Question: 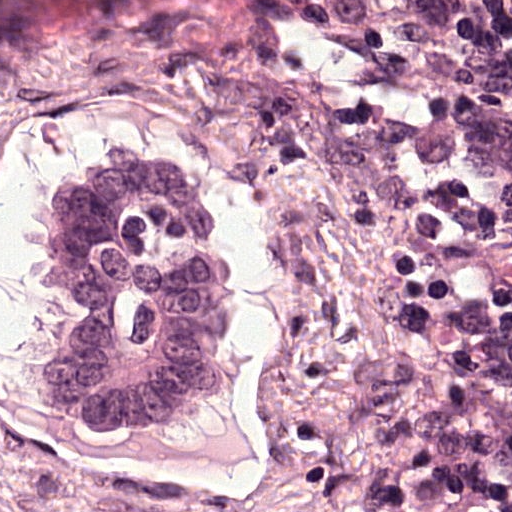
At roughly what magnification is this field shown?

Choices:
 (A) about 10×
 (B) about 5×
 (C) about 40×
 (D) about 20×
 (E) about 2.5×

Answer: (C) about 40×
A 0.12-mm field of an H&E-stained sentinel lymph node from a breast-cancer patient (whole-slide image), shown at about 40×.
Metastatic tumour outline, simplified to 13 points and listed clockwise in crop pixels (x, y): (161, 116), (205, 147), (245, 197), (252, 292), (221, 411), (187, 445), (113, 454), (68, 442), (26, 416), (3, 374), (13, 226), (32, 176), (61, 150).
Tumour covers about 25% of the frame.
Question: 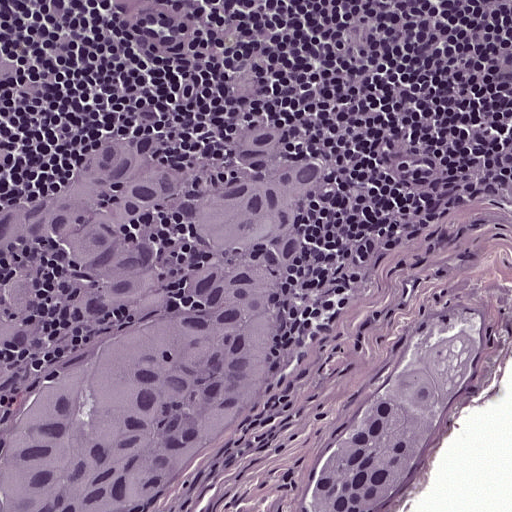
At roughly what magnification is this field shown?

Choices:
 (A) about 10×
 (B) about 5×
 (C) about 2.5×
 (D) about 20×
 (E) about 40×

Answer: (D) about 20×
A 0.25-mm field of an H&E-stained sentinel lymph node from a breast-cancer patient (whole-slide image), shown at about 20×.
Boundaries of two metastatic tumour regions, simplified and listed clockwise, largest first: region 1: (271, 113), (286, 114), (286, 146), (339, 155), (324, 194), (296, 215), (307, 259), (286, 272), (284, 347), (248, 433), (218, 470), (169, 511), (0, 511), (0, 210), (130, 138), (221, 158), (246, 119); region 2: (458, 316), (473, 346), (429, 428), (420, 473), (376, 511), (304, 511), (308, 474), (336, 436), (370, 407), (400, 372), (428, 328).
About 45% of the image area is annotated as tumour.
Question: 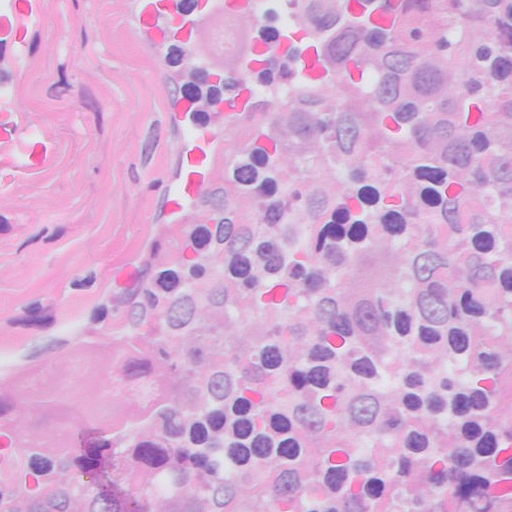
At roughly what magnification is this field shown?

Choices:
 (A) about 20×
 (B) about 2.5×
 (C) about 5×
 (D) about 40×
 (E) about 10×

Answer: (D) about 40×
Lymph node section stained with H&E, from a whole-slide image of a breast-cancer sentinel node. Magnification about 40×, about 0.13 mm across the frame.
One metastatic tumour region; its boundary, reduced to 7 corners and listed clockwise: (94, 318), (151, 325), (220, 367), (172, 439), (82, 477), (0, 454), (0, 338).
About 10% of this field is tumour.
Question: 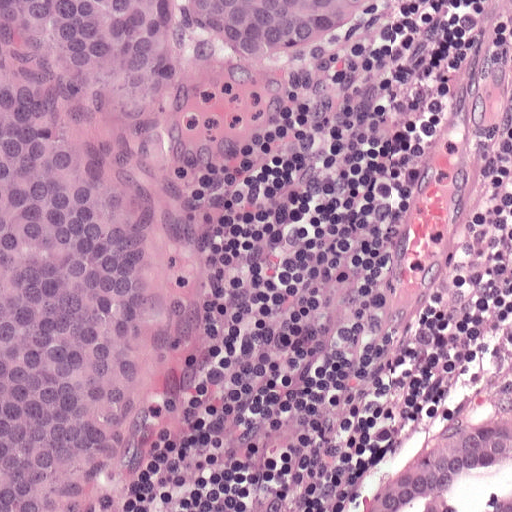
At roughly what magnification is this field shown?

Choices:
 (A) about 5×
 (B) about 10×
 (C) about 20×
 (D) about 2.5×
 (E) about 40×

Answer: (C) about 20×
A 0.25-mm field of an H&E-stained sentinel lymph node from a breast-cancer patient (whole-slide image), shown at about 20×.
Outlines of two tumour regions, largest first (closed clockwise paths, crop pixels): region 1: (0, 0), (379, 0), (328, 52), (212, 54), (190, 104), (206, 159), (200, 331), (170, 451), (107, 511), (0, 511); region 2: (511, 416), (511, 511), (351, 511), (396, 468), (442, 442), (497, 418).
Tumour covers about 45% of the frame.